This is a crop of a whole-slide image: an H&E-stained breast-cancer sentinel lymph node section at roughly 40× magnification (the crop spans about 0.12 mm).
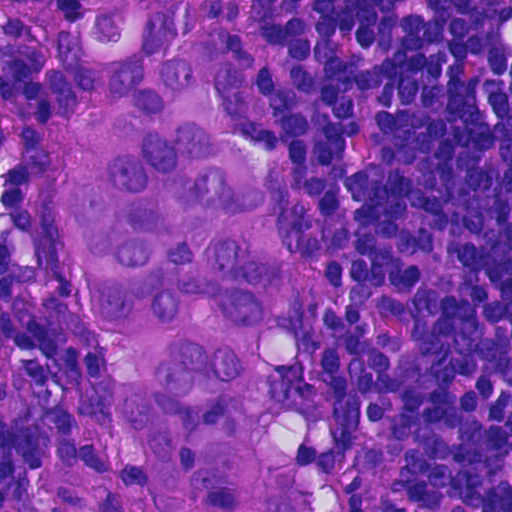
Question: Describe where the metastatic carcinoma lies in this crop.
Answer: The outlined metastatic tumour's edge, as a closed clockwise path of 16 points: (178, 47), (217, 80), (269, 167), (292, 266), (234, 409), (259, 452), (305, 472), (309, 511), (174, 511), (133, 459), (80, 319), (82, 283), (58, 240), (53, 189), (68, 140), (124, 58).
The annotated tumour makes up about 30% of the crop.